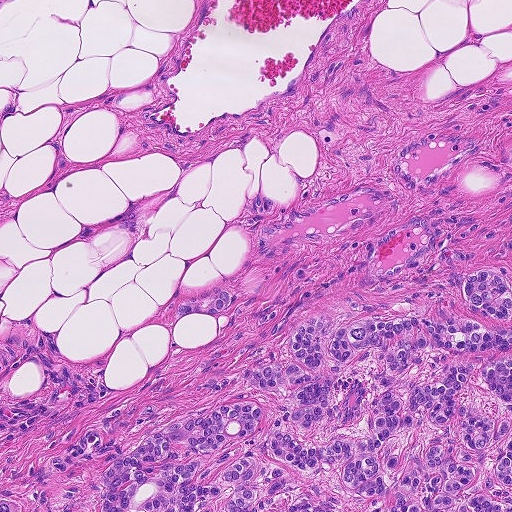
Lymph node section stained with H&E, from a whole-slide image of a breast-cancer sentinel node. Magnification about 10×, about 0.46 mm across the frame.
This field holds annotated metastatic tumour.
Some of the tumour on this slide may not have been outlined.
Outlines of three tumour regions, largest first (closed clockwise paths, crop pixels): region 1: (503, 257), (511, 263), (511, 511), (52, 511), (92, 499), (94, 478), (136, 431), (237, 396), (234, 372), (281, 357), (301, 317), (342, 321); region 2: (214, 286), (225, 286), (234, 292), (234, 303), (228, 312), (218, 316), (195, 314), (186, 317), (175, 313), (180, 304), (188, 296), (212, 296); region 3: (13, 490), (26, 507), (26, 511), (0, 511), (0, 494).
About 30% of the image area is annotated as tumour.